H&E-stained section of a sentinel lymph node (breast cancer), from a whole-slide image, viewed at about 5×: the field is about 0.93 mm across.
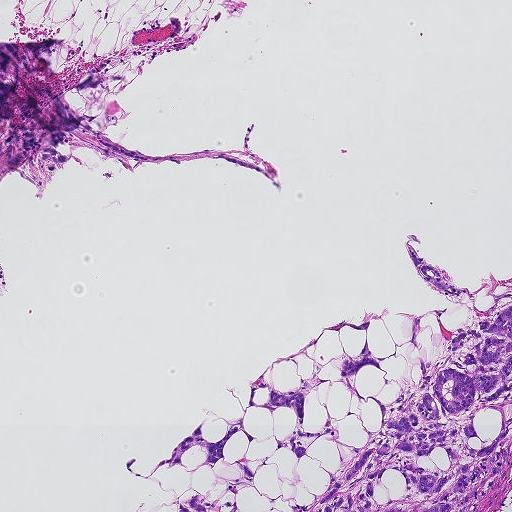
Metastatic tumour is annotated in this field.
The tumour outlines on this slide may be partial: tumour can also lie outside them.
The outlined metastatic tumour's edge, as a closed clockwise path of 38 points: (410, 234), (416, 254), (468, 289), (480, 309), (511, 290), (511, 486), (500, 508), (293, 511), (329, 487), (332, 434), (300, 461), (280, 440), (290, 408), (247, 406), (257, 382), (297, 389), (318, 363), (304, 430), (320, 430), (324, 403), (340, 454), (363, 447), (380, 410), (338, 378), (363, 330), (321, 328), (370, 316), (371, 350), (396, 353), (355, 380), (388, 405), (419, 380), (409, 314), (427, 314), (427, 367), (472, 314), (469, 298), (418, 276).
One more annotated tumour region covers under 5% of the frame and lies mostly in its bottom left.
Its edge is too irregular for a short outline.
About 15% of the image area is annotated as tumour.